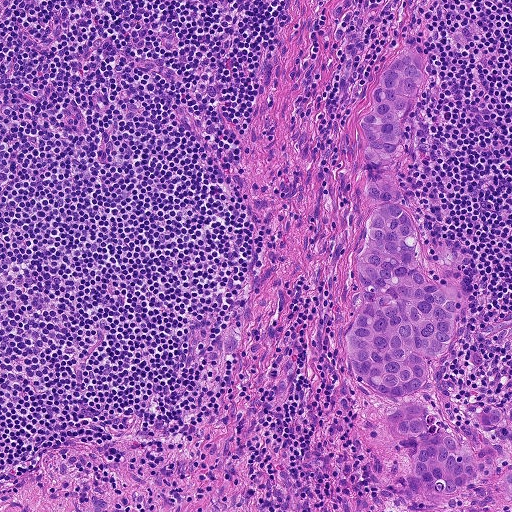
H&E-stained section of a sentinel lymph node (breast cancer), from a whole-slide image, viewed at about 10×: the field is about 0.46 mm across.
Tumour region outline (a closed clockwise path, crop pixels): (404, 54), (425, 62), (425, 85), (402, 122), (403, 200), (425, 264), (462, 289), (465, 310), (424, 399), (477, 429), (482, 407), (511, 406), (511, 506), (494, 478), (452, 501), (396, 492), (410, 448), (344, 338), (366, 227), (356, 117).
About 10% of this field is tumour.